Lymph node section stained with H&E, from a whole-slide image of a breast-cancer sentinel node. Magnification about 20×, about 0.26 mm across the frame.
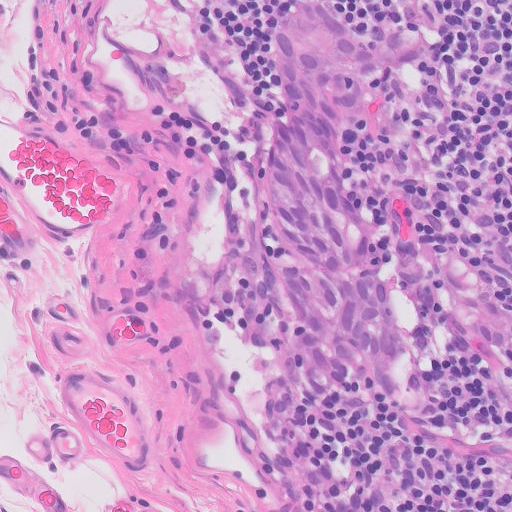
Question: Which parts of this field are metastatic tumour? Answer with the outline of each region, in pixels.
Answer: Metastatic tumour outline, simplified to 12 points and listed clockwise in crop pixels (x, y): (289, 0), (329, 0), (368, 29), (386, 57), (386, 91), (356, 148), (405, 334), (383, 392), (350, 400), (292, 381), (254, 292), (255, 194).
Tumour covers about 15% of the frame.